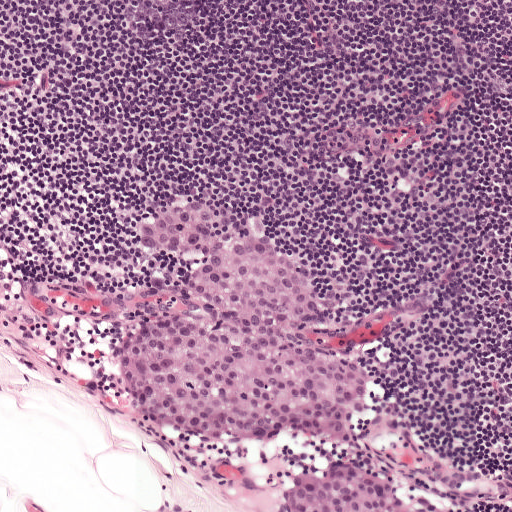
Lymph node section stained with H&E, from a whole-slide image of a breast-cancer sentinel node. Magnification about 10×, about 0.5 mm across the frame.
Boundaries of two metastatic tumour regions, simplified and listed clockwise, largest first: region 1: (180, 183), (232, 198), (308, 272), (360, 360), (366, 386), (351, 433), (305, 455), (176, 436), (134, 406), (119, 333), (138, 317), (183, 308), (192, 254), (142, 252), (129, 230), (136, 205), (155, 187); region 2: (353, 460), (427, 490), (455, 511), (280, 511), (279, 492), (298, 474), (328, 463).
Tumour covers about 20% of the frame.